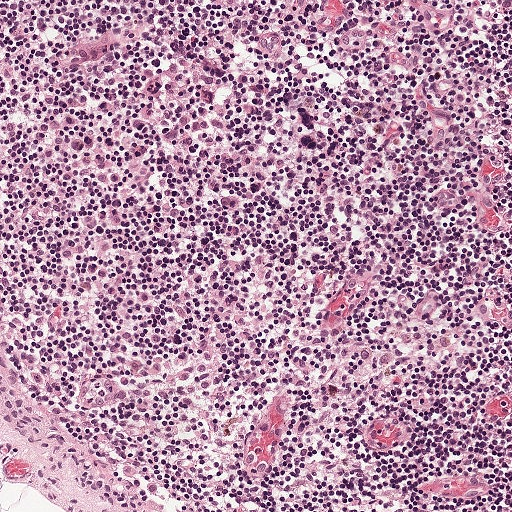
H&E-stained section of a sentinel lymph node (breast cancer), from a whole-slide image, viewed at about 10×: the field is about 0.5 mm across.
Question: Is there metastatic carcinoma in this field?
Answer: No. No metastatic tumour is outlined in this field.